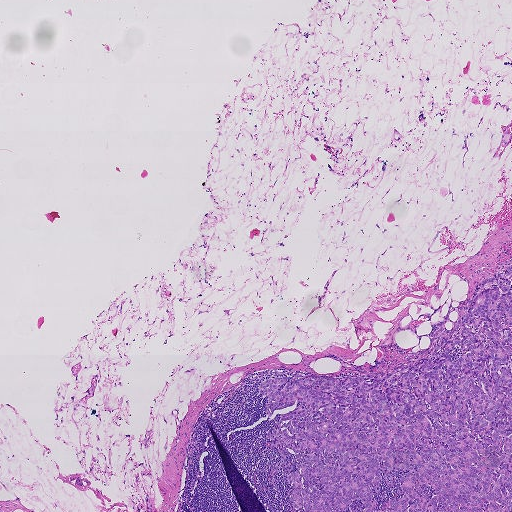
A 1.9-mm field of an H&E-stained sentinel lymph node from a breast-cancer patient (whole-slide image), shown at about 2.5×.
Question: Is there metastatic carcinoma in this field?
Answer: Yes.
Tumour region outline (a closed clockwise path, crop pixels): (511, 263), (511, 511), (290, 511), (294, 454), (285, 449), (275, 481), (268, 481), (280, 457), (264, 445), (277, 439), (266, 435), (281, 415), (268, 417), (258, 384), (297, 373), (388, 372), (436, 358), (431, 352), (441, 337), (416, 355), (429, 344), (430, 323).
About 15% of the image area is annotated as tumour.